Lymph node section stained with H&E, from a whole-slide image of a breast-cancer sentinel node. Magnification about 2.5×, about 1.9 mm across the frame.
Question: 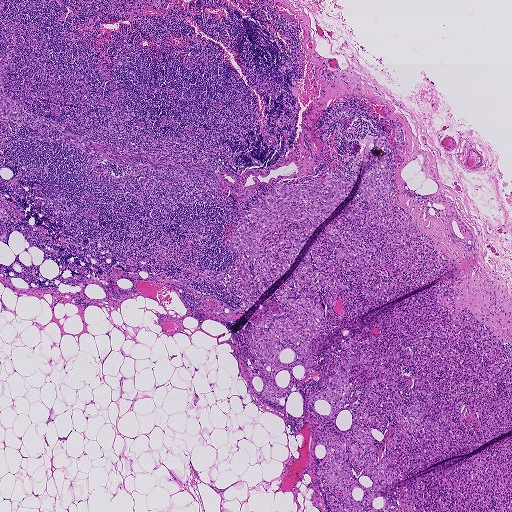
What fraction of the image area is metastatic tumour?

Choices:
 (A) about 10% to 20%
 (B) none: no tumour is outlined
 (C) about 50% or more
 (D) about 5% or less
 (E) about 25% to 45%

Answer: (E) about 25% to 45%
About 25% of the field is tumour.
Outlines of two tumour regions, largest first (closed clockwise paths, crop pixels): region 1: (386, 134), (389, 219), (455, 267), (316, 346), (460, 272), (454, 305), (511, 355), (511, 430), (372, 493), (511, 437), (511, 511), (332, 509), (316, 473), (327, 423), (307, 404), (332, 361), (302, 378), (294, 367), (276, 405), (244, 369), (257, 370), (250, 324), (283, 314), (274, 297); region 2: (325, 170), (354, 176), (346, 196), (310, 233), (288, 269), (262, 290), (256, 282), (251, 262), (227, 250), (225, 240), (229, 234), (238, 231), (244, 215), (271, 188), (281, 184), (303, 184).